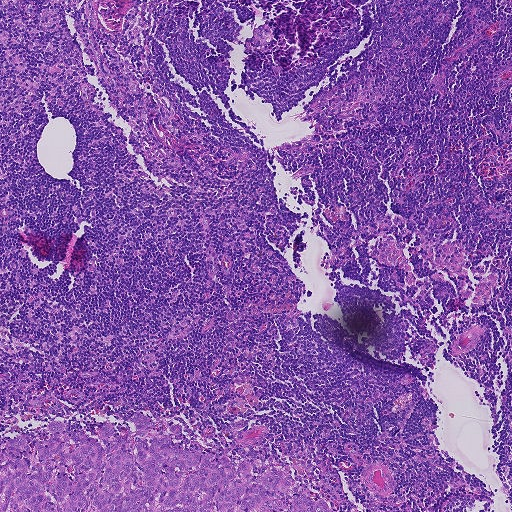
Lymph node section stained with H&E, from a whole-slide image of a breast-cancer sentinel node. Magnification about 5×, about 0.93 mm across the frame.
Tumour region outline (a closed clockwise path, crop pixels): (143, 410), (182, 425), (183, 434), (203, 449), (243, 462), (277, 466), (326, 456), (340, 478), (344, 503), (337, 510), (0, 511), (0, 441), (60, 419), (92, 433), (113, 421), (126, 432), (128, 414).
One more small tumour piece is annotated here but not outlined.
Tumour covers about 10% of the frame.